Lymph node section stained with H&E, from a whole-slide image of a breast-cancer sentinel node. Magnification about 5×, about 1 mm across the frame.
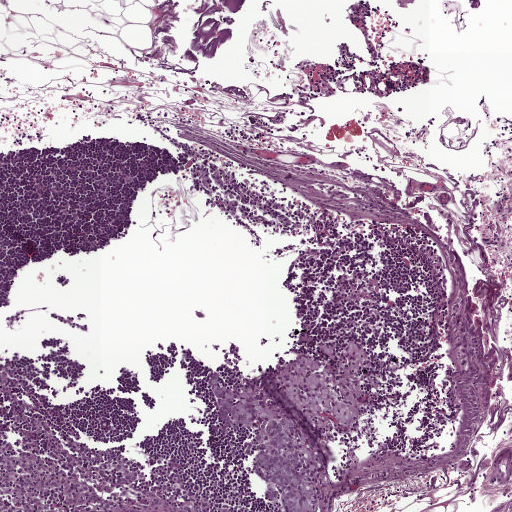
Four metastatic tumour regions, each outlined as a closed clockwise path in crop pixels (x, y), largest first: region 1: (340, 335), (353, 337), (372, 356), (371, 391), (362, 426), (351, 431), (335, 427), (332, 465), (324, 473), (319, 511), (282, 511), (280, 504), (267, 502), (259, 478), (249, 474), (251, 429), (216, 420), (208, 375), (215, 368), (230, 386), (239, 375); region 2: (208, 167), (212, 172), (218, 172), (222, 182), (221, 186), (214, 186), (214, 189), (206, 190), (201, 182), (200, 169); region 3: (329, 186), (347, 188), (356, 195), (346, 201), (324, 196); region 4: (223, 199), (239, 200), (241, 204), (236, 213), (229, 210), (227, 208).
About 5% of the image area is annotated as tumour.